Question: 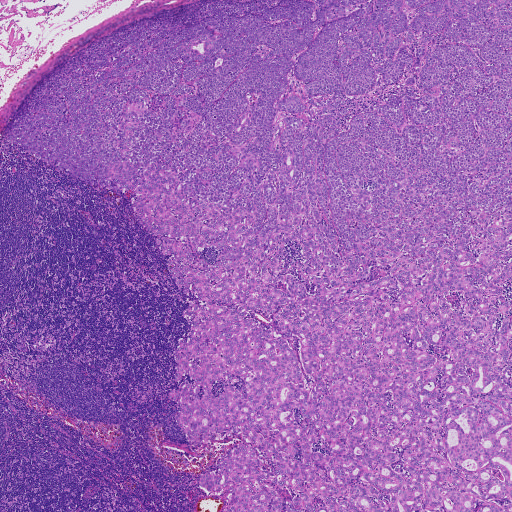
At roughly what magnification is this field shown?

Choices:
 (A) about 40×
 (B) about 2.5×
 (C) about 10×
 (D) about 20×
 (E) about 5×

Answer: (B) about 2.5×
This is a crop of a whole-slide image: an H&E-stained breast-cancer sentinel lymph node section at roughly 2.5× magnification (the crop spans about 1.9 mm).
Tumour region outline (a closed clockwise path, crop pixels): (511, 0), (511, 511), (223, 511), (230, 493), (200, 485), (249, 440), (188, 443), (178, 405), (161, 397), (193, 384), (187, 373), (175, 379), (174, 353), (200, 300), (178, 289), (173, 255), (132, 208), (139, 196), (66, 174), (2, 132), (79, 52), (192, 4).
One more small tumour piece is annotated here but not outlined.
About 75% of this field is tumour.